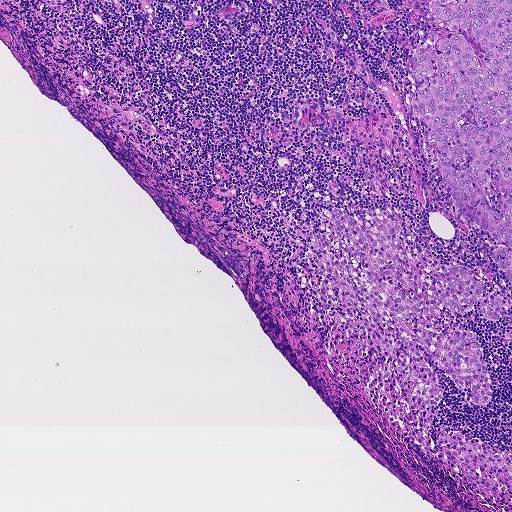
This is a crop of a whole-slide image: an H&E-stained breast-cancer sentinel lymph node section at roughly 5× magnification (the crop spans about 0.93 mm).
Question: Where is the metastatic tumour in this field? Give each region's outline as (x, y) pixel points.
Answer: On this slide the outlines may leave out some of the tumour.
Boundaries of three metastatic tumour regions, simplified and listed clockwise, largest first: region 1: (334, 208), (356, 222), (369, 210), (395, 210), (403, 225), (403, 252), (429, 279), (435, 268), (452, 263), (468, 271), (484, 294), (502, 296), (501, 314), (494, 321), (479, 312), (478, 303), (469, 313), (443, 306), (448, 328), (476, 331), (479, 340), (491, 404), (466, 398), (420, 350), (445, 392), (429, 452), (379, 411), (367, 385), (391, 360), (351, 331), (313, 248), (316, 231), (370, 290), (336, 234); region 2: (431, 0), (511, 0), (511, 278), (492, 260), (495, 243), (489, 232), (452, 202), (433, 140), (412, 110), (416, 87), (410, 73), (412, 54), (455, 32), (436, 22); region 3: (446, 431), (456, 431), (474, 442), (511, 451), (511, 511), (502, 511), (486, 506), (463, 491), (444, 468), (439, 448), (439, 438).
About 15% of the image area is annotated as tumour.